Question: 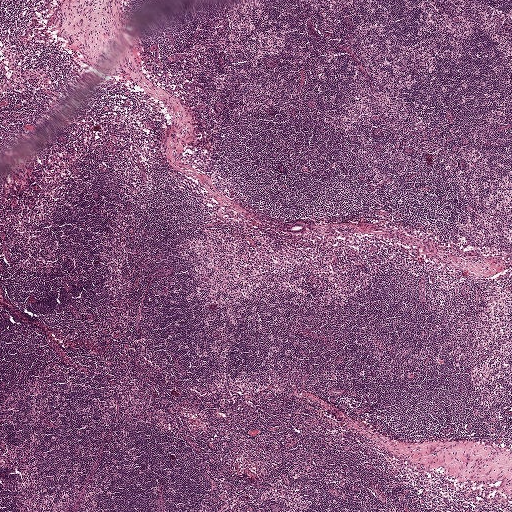
Lymph node section stained with H&E, from a whole-slide image of a breast-cancer sentinel node. Magnification about 2.5×, about 2.0 mm across the frame.
About how much of this crop is taken up by metastatic carcinoma?

Choices:
 (A) about 25% to 45%
 (B) none: no tumour is outlined
 (C) about 50% or more
 (D) about 5% or less
 (E) about 10% to 20%

Answer: (D) about 5% or less
Under 5% of the field is tumour.
One metastatic tumour region; its boundary, reduced to 10 corners and listed clockwise: (295, 223), (305, 224), (306, 226), (306, 233), (304, 234), (297, 234), (284, 233), (280, 229), (280, 227), (282, 226).